Image:
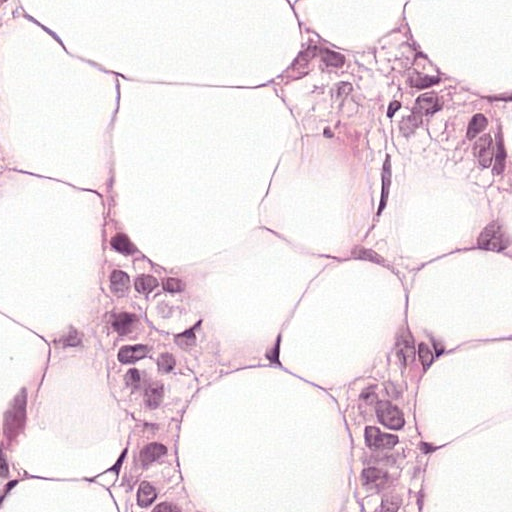
Lymph node section stained with H&E, from a whole-slide image of a breast-cancer sentinel node. Magnification about 40×, about 0.12 mm across the frame.
Question:
Trace the edge of each tumour region in this crop, as (x, y) pixel points.
Answer:
Four metastatic tumour regions, each outlined as a closed clockwise path in crop pixels (x, y), largest first: region 1: (120, 201), (146, 235), (170, 314), (227, 334), (216, 379), (179, 405), (179, 438), (190, 460), (264, 508), (0, 511), (0, 412), (28, 393), (54, 335), (112, 275), (120, 259); region 2: (396, 2), (433, 62), (475, 77), (511, 103), (511, 192), (483, 180), (362, 162), (283, 135), (273, 106), (275, 77), (325, 35), (362, 35), (386, 20); region 3: (402, 320), (459, 335), (457, 372), (431, 406), (439, 511), (352, 511), (346, 435), (325, 391), (325, 380), (373, 354); region 4: (0, 0), (22, 0), (22, 96), (20, 99), (18, 130), (15, 133), (12, 154), (0, 180).
About 35% of this field is tumour.